Image:
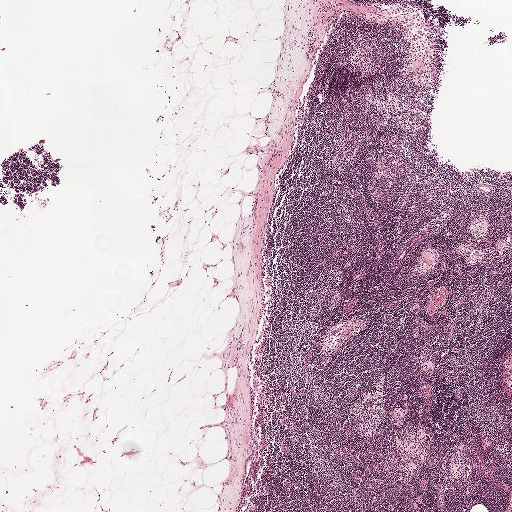
H&E-stained section of a sentinel lymph node (breast cancer), from a whole-slide image, viewed at about 2.5×: the field is about 2.0 mm across.
Question:
Is there metastatic carcinoma in this field?
Answer:
No, this field holds no outlined metastasis.